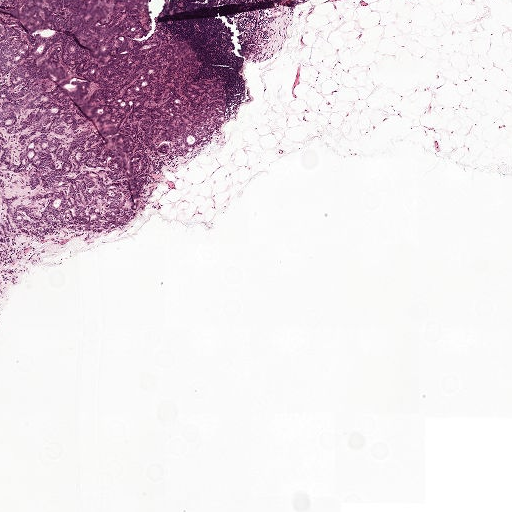
This is a crop of a whole-slide image: an H&E-stained breast-cancer sentinel lymph node section at roughly 2.5× magnification (the crop spans about 2.0 mm).
Tumour region outline (a closed clockwise path, crop pixels): (146, 0), (150, 16), (187, 42), (171, 41), (164, 52), (206, 65), (207, 56), (222, 80), (226, 107), (209, 102), (173, 114), (151, 132), (151, 142), (169, 142), (223, 114), (226, 119), (206, 139), (155, 170), (142, 171), (78, 77), (18, 39), (27, 59), (93, 126), (123, 180), (132, 213), (124, 225), (108, 230), (19, 233), (0, 248), (0, 14), (28, 33), (66, 31), (85, 53), (110, 63), (149, 24).
The annotated tumour makes up about 10% of the crop.